Image:
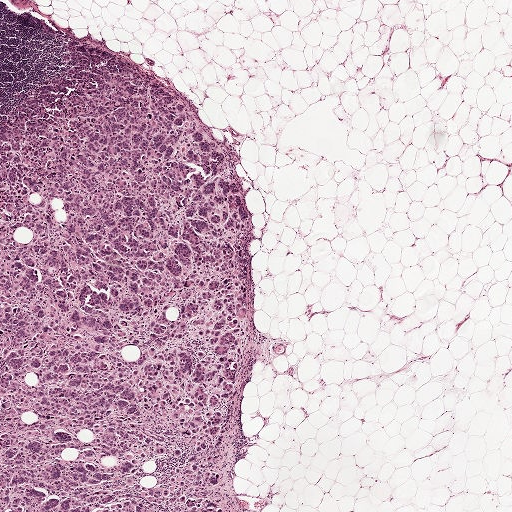
Lymph node section stained with H&E, from a whole-slide image of a breast-cancer sentinel node. Magnification about 2.5×, about 2.0 mm across the frame.
Question:
Where is the metastatic tumour in this field?
Answer:
One metastatic tumour region; its boundary, reduced to 12 corners and listed clockwise: (71, 40), (126, 57), (176, 92), (241, 191), (251, 333), (215, 464), (221, 481), (203, 491), (227, 511), (0, 511), (0, 122), (54, 78).
The annotated tumour makes up about 40% of the crop.